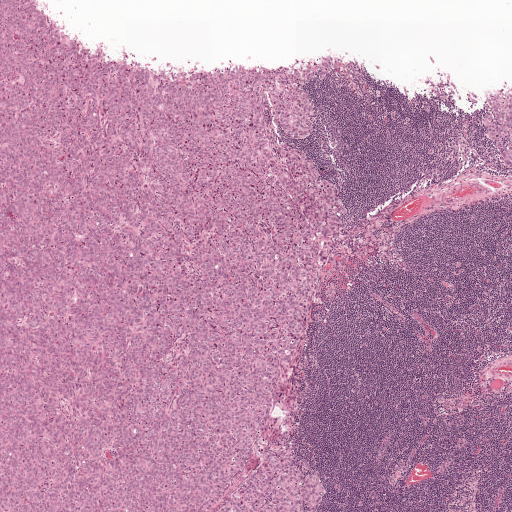
Lymph node section stained with H&E, from a whole-slide image of a breast-cancer sentinel node. Magnification about 2.5×, about 2.0 mm across the frame.
Boundaries of two metastatic tumour regions, simplified and listed clockwise, largest first: region 1: (0, 0), (40, 0), (69, 25), (160, 63), (345, 62), (346, 73), (307, 88), (315, 111), (305, 139), (277, 127), (347, 200), (263, 434), (320, 474), (327, 492), (314, 511), (0, 511); region 2: (511, 85), (511, 170), (503, 163), (491, 148), (481, 120), (486, 100), (492, 93).
The annotated tumour makes up about 55% of the crop.